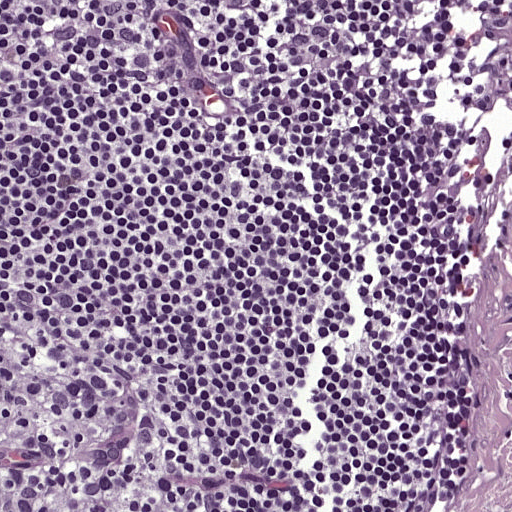
H&E-stained section of a sentinel lymph node (breast cancer), from a whole-slide image, viewed at about 20×: the field is about 0.25 mm across.